Image:
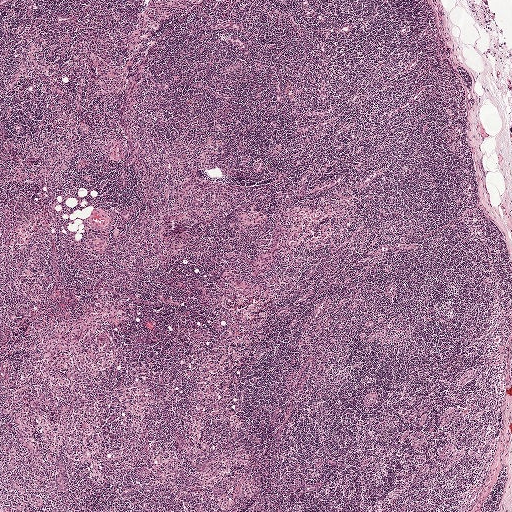
This is a crop of a whole-slide image: an H&E-stained breast-cancer sentinel lymph node section at roughly 2.5× magnification (the crop spans about 2.0 mm).
Question:
Is there metastatic carcinoma in this field?
Answer:
No: no metastatic tumour is outlined anywhere in this field.